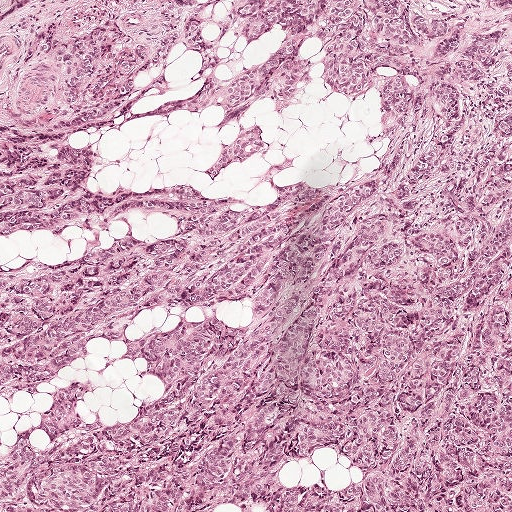
H&E-stained section of a sentinel lymph node (breast cancer), from a whole-slide image, viewed at about 5×: the field is about 1 mm across.
This field holds annotated metastatic tumour.
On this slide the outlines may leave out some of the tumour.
Metastatic tumour covers the whole field.
The annotated tumour makes up over 95% of the crop.